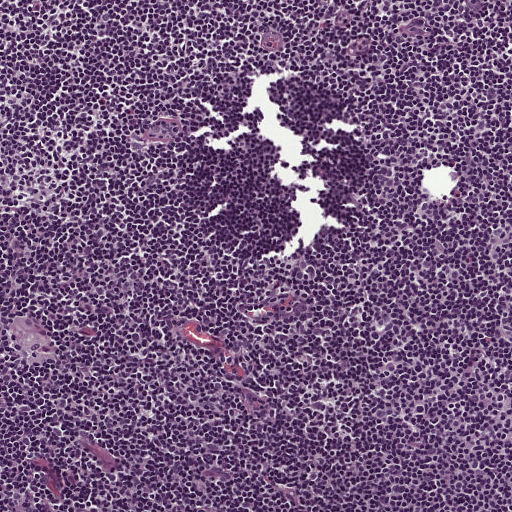
H&E-stained section of a sentinel lymph node (breast cancer), from a whole-slide image, viewed at about 10×: the field is about 0.5 mm across.